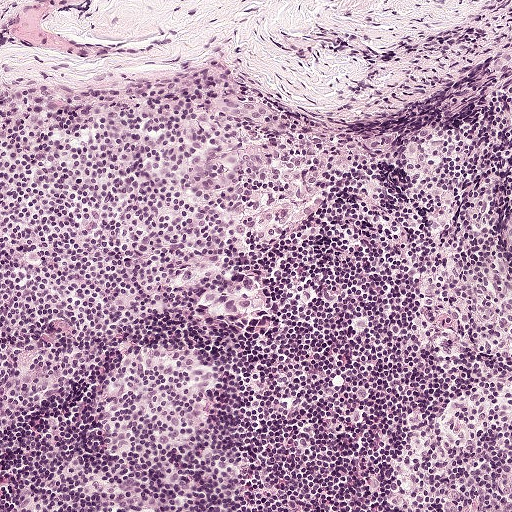
Lymph node section stained with H&E, from a whole-slide image of a breast-cancer sentinel node. Magnification about 10×, about 0.5 mm across the frame.
Question: Where is the metastatic tumour in this field? Give each region's outline as (x, y) pixel points.
Answer: Boundaries of three metastatic tumour regions, simplified and listed clockwise, largest first: region 1: (230, 147), (255, 149), (260, 154), (261, 164), (248, 176), (226, 190), (208, 191), (189, 188), (184, 178), (189, 167); region 2: (251, 273), (255, 282), (258, 283), (260, 304), (258, 308), (241, 314), (220, 314), (209, 312), (204, 307), (200, 297), (207, 289), (230, 288), (238, 284), (243, 274); region 3: (213, 95), (239, 97), (270, 106), (280, 121), (280, 127), (276, 130), (272, 130), (257, 126), (244, 118), (231, 116), (212, 102).
Under 5% of this field is tumour.